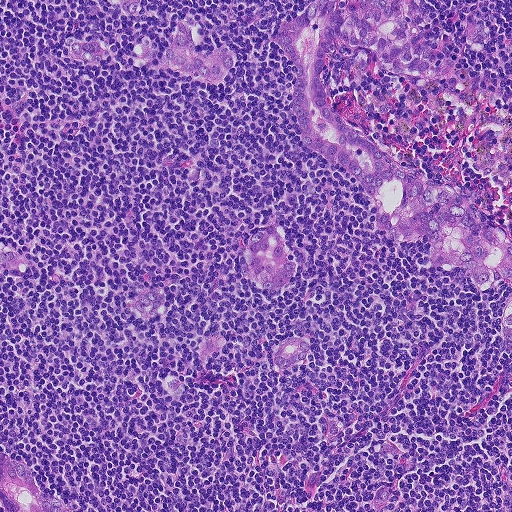
H&E-stained section of a sentinel lymph node (breast cancer), from a whole-slide image, viewed at about 10×: the field is about 0.46 mm across.
Eight metastatic tumour regions, each outlined as a closed clockwise path in crop pixels (x, y), largest first: region 1: (312, 0), (405, 0), (409, 28), (440, 64), (421, 78), (404, 74), (337, 32), (319, 73), (340, 120), (420, 180), (467, 193), (511, 241), (511, 291), (496, 279), (484, 295), (466, 269), (439, 269), (429, 239), (388, 238), (342, 165), (297, 133), (295, 69), (278, 41), (282, 24); region 2: (262, 225), (278, 227), (283, 242), (294, 256), (296, 272), (286, 285), (270, 290), (255, 285), (246, 272), (239, 256), (249, 235); region 3: (182, 20), (191, 24), (189, 38), (196, 53), (212, 52), (227, 46), (237, 58), (229, 73), (215, 81), (198, 81), (167, 65), (166, 48); region 4: (0, 453), (15, 458), (27, 466), (38, 492), (64, 504), (65, 511), (2, 511), (0, 507); region 5: (301, 337), (310, 343), (308, 354), (290, 368), (278, 368), (272, 359), (276, 348), (290, 338); region 6: (0, 243), (16, 250), (29, 262), (24, 277), (0, 266); region 7: (145, 291), (157, 302), (165, 316), (150, 316), (135, 311), (130, 296); region 8: (511, 292), (511, 350), (501, 338), (501, 322), (504, 305).
About 10% of this field is tumour.